This is a crop of a whole-slide image: an H&E-stained breast-cancer sentinel lymph node section at roughly 10× magnification (the crop spans about 0.5 mm).
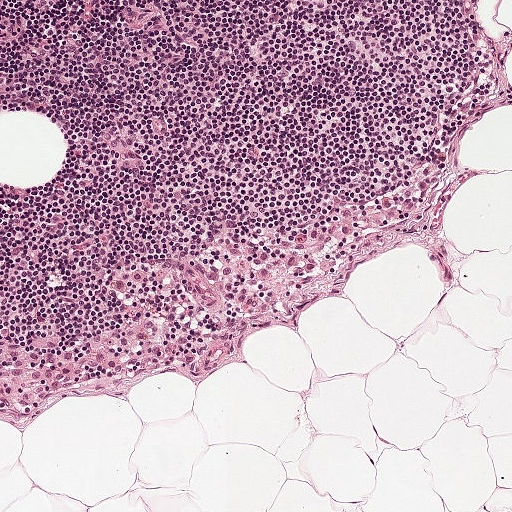
Question: Is any metastatic breast cancer visible in this crop?
Answer: No: no metastatic tumour is outlined anywhere in this field.